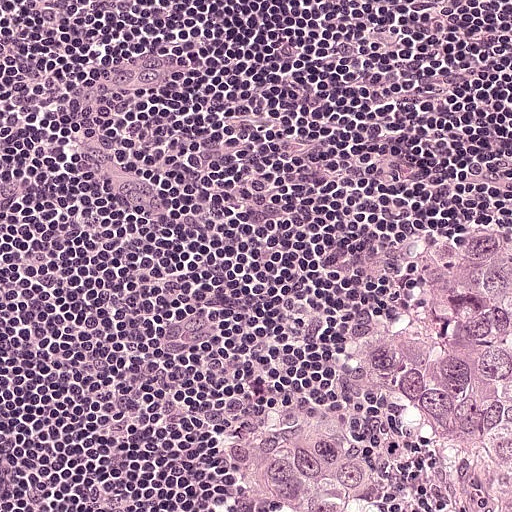
This is a crop of a whole-slide image: an H&E-stained breast-cancer sentinel lymph node section at roughly 20× magnification (the crop spans about 0.25 mm).
Outlines of two tumour regions, largest first (closed clockwise paths, crop pixels): region 1: (474, 227), (510, 242), (511, 511), (451, 511), (451, 472), (443, 453), (368, 382), (352, 353), (352, 338), (406, 306), (420, 277), (422, 254), (448, 230); region 2: (318, 410), (348, 412), (370, 426), (390, 450), (394, 496), (401, 510), (232, 511), (225, 482), (225, 446), (256, 428), (295, 416), (289, 411), (301, 416).
About 15% of this field is tumour.